Image:
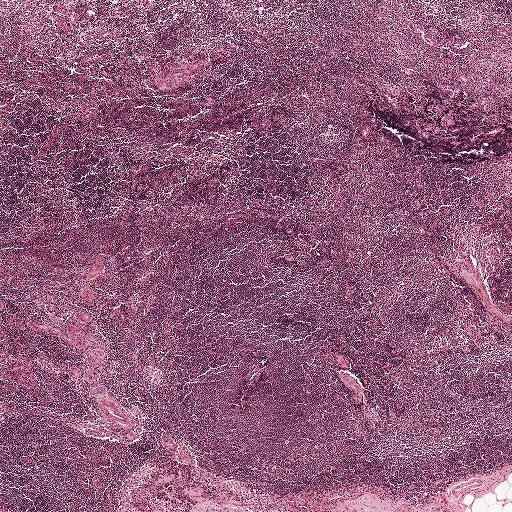
H&E-stained section of a sentinel lymph node (breast cancer), from a whole-slide image, viewed at about 2.5×: the field is about 2.0 mm across.
Question:
Does this lymph node field contain metastatic tumour?
Answer:
No, this field holds no outlined metastasis.